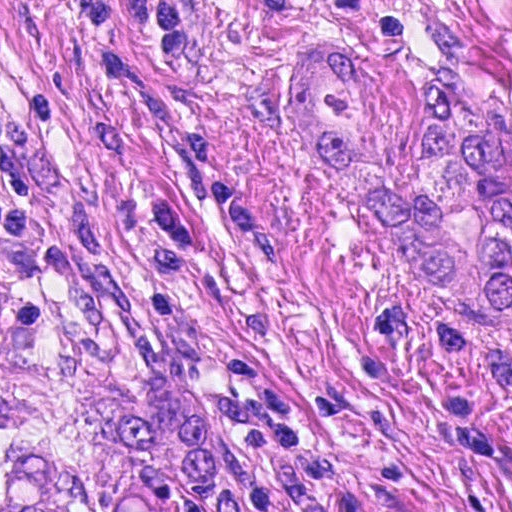
A 0.12-mm field of an H&E-stained sentinel lymph node from a breast-cancer patient (whole-slide image), shown at about 40×.
Boundaries of two metastatic tumour regions, simplified and listed clockwise, largest first: region 1: (330, 37), (461, 78), (509, 125), (511, 334), (465, 337), (410, 300), (322, 193), (289, 135), (284, 87); region 2: (0, 284), (110, 333), (141, 383), (193, 400), (236, 435), (258, 484), (258, 511), (0, 511).
About 30% of this field is tumour.